Lymph node section stained with H&E, from a whole-slide image of a breast-cancer sentinel node. Magnification about 5×, about 1 mm across the frame.
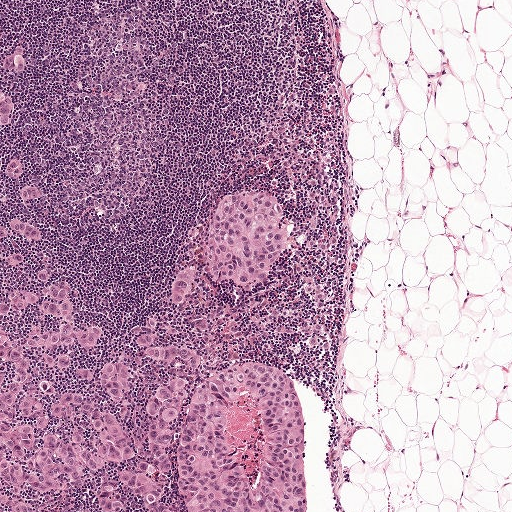
Question: Describe where the metastatic carcinoma lies in this crop.
Answer: The outlined metastatic tumour's edge, as a closed clockwise path of 22 points: (12, 45), (30, 66), (12, 83), (7, 151), (44, 187), (22, 219), (110, 348), (166, 301), (182, 232), (211, 197), (283, 197), (295, 252), (272, 284), (202, 296), (194, 312), (215, 334), (208, 361), (290, 379), (312, 452), (305, 511), (0, 511), (0, 66).
About 30% of the image area is annotated as tumour.